Question: 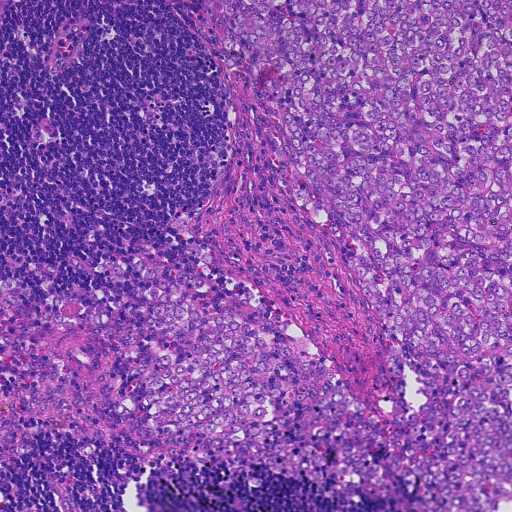
A 0.46-mm field of an H&E-stained sentinel lymph node from a breast-cancer patient (whole-slide image), shown at about 10×.
Roughly what share of this field is metastatic tumour?

Choices:
 (A) about 25% to 45%
 (B) about 50% or more
 (C) about 5% or less
 (D) none: no tumour is outlined
 (E) about 10% to 20%

Answer: (B) about 50% or more
About 50% of the field is tumour.
One metastatic tumour region; its boundary, reduced to 23 corners and listed clockwise: (178, 0), (511, 0), (511, 511), (420, 511), (394, 480), (159, 455), (137, 434), (140, 374), (158, 350), (104, 338), (116, 310), (98, 268), (109, 256), (258, 292), (380, 413), (411, 416), (428, 393), (339, 244), (284, 190), (278, 119), (241, 53), (214, 43), (212, 12).